A 1-mm field of an H&E-stained sentinel lymph node from a breast-cancer patient (whole-slide image), shown at about 5×.
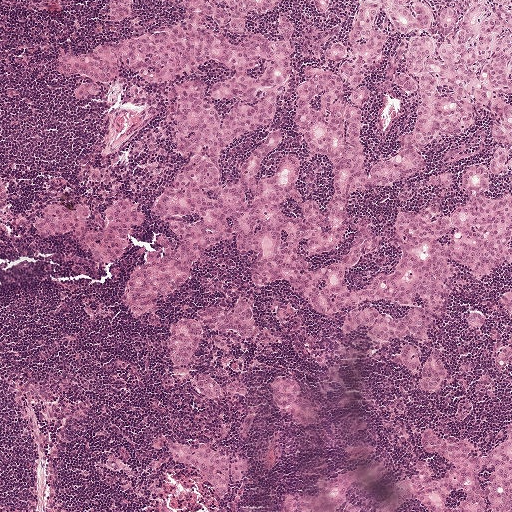
Outlines of eight tumour regions, largest first (closed clockwise paths, crop pixels): region 1: (511, 419), (511, 511), (376, 511), (392, 484), (412, 476), (410, 468), (413, 463), (421, 459), (427, 462), (439, 480), (446, 480), (449, 475), (444, 458), (424, 453), (418, 440), (421, 432), (432, 430), (453, 444), (466, 441), (485, 455), (501, 442); region 2: (130, 198), (141, 207), (142, 221), (139, 226), (130, 225), (121, 257), (102, 263), (93, 260), (71, 234), (54, 237), (41, 234), (33, 225), (49, 202), (73, 206), (77, 202), (88, 210), (89, 217), (83, 223), (92, 229), (103, 226), (110, 202); region 3: (236, 298), (245, 300), (254, 331), (226, 348), (218, 350), (211, 341), (209, 330), (200, 328), (199, 350), (194, 362), (180, 367), (173, 365), (170, 359), (170, 351), (166, 344), (166, 335), (172, 321), (190, 317), (202, 307), (226, 309), (232, 306); region 4: (376, 460), (386, 468), (382, 479), (369, 485), (356, 488), (347, 494), (348, 500), (358, 511), (277, 511), (279, 501), (285, 492), (292, 490), (301, 493), (314, 493), (317, 480), (329, 476), (338, 468), (354, 470), (369, 461); region 5: (169, 440), (182, 442), (194, 448), (199, 443), (202, 444), (227, 461), (244, 460), (245, 466), (243, 476), (236, 481), (226, 482), (225, 495), (220, 498), (216, 498), (196, 469), (176, 462), (168, 455), (165, 444); region 6: (284, 377), (294, 383), (298, 389), (297, 396), (306, 399), (316, 409), (318, 423), (310, 427), (306, 427), (275, 408), (270, 393), (271, 380), (274, 378); region 7: (413, 345), (420, 352), (421, 366), (430, 354), (440, 358), (442, 370), (438, 384), (434, 390), (425, 390), (420, 386), (420, 374), (400, 367), (399, 352), (401, 348); region 8: (201, 373), (215, 381), (220, 387), (221, 396), (212, 399), (206, 399), (198, 394), (189, 381), (190, 376).
One more annotated tumour region covers about 30% of the frame and lies mostly in its top half.
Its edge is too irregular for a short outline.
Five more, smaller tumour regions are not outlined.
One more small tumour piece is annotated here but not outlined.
The annotated tumour makes up about 40% of the crop.